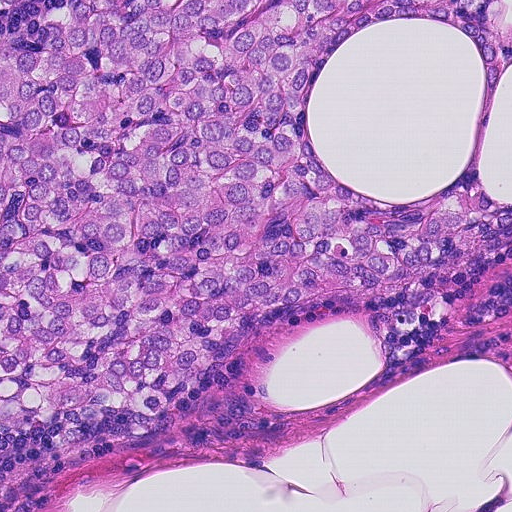
H&E-stained section of a sentinel lymph node (breast cancer), from a whole-slide image, viewed at about 20×: the field is about 0.23 mm across.
Metastatic tumour outline, simplified to 9 points and listed clockwise in crop pixels (x, y): (0, 0), (511, 0), (511, 228), (500, 241), (428, 282), (262, 318), (166, 414), (84, 413), (0, 448).
Tumour covers about 65% of the frame.